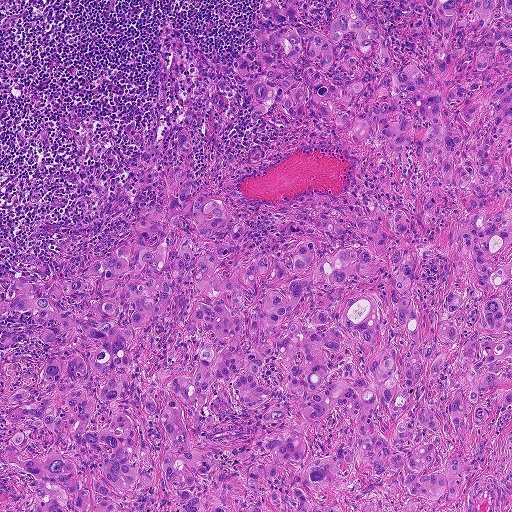
This is a crop of a whole-slide image: an H&E-stained breast-cancer sentinel lymph node section at roughly 5× magnification (the crop spans about 0.93 mm).
Metastatic tumour is annotated in this field.
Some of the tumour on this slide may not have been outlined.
Tumour region outline (a closed clockwise path, crop pixels): (266, 0), (372, 0), (430, 78), (425, 3), (511, 0), (511, 511), (0, 511), (0, 286), (129, 240), (184, 133), (220, 268), (384, 202), (422, 342), (450, 291), (473, 332), (473, 185), (252, 122), (232, 66).
The annotated tumour makes up about 65% of the crop.